H&E-stained section of a sentinel lymph node (breast cancer), from a whole-slide image, viewed at about 40×: the field is about 0.12 mm across.
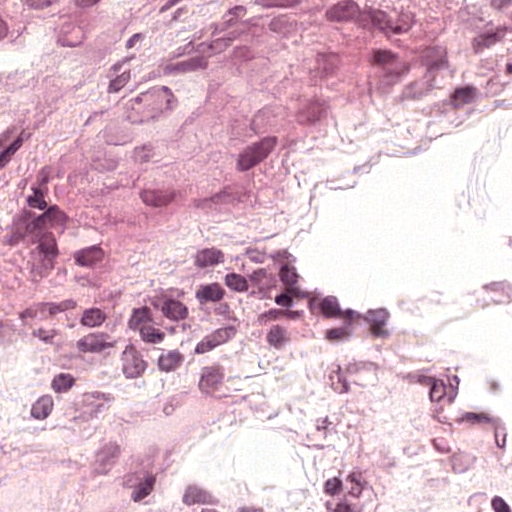
Outlines of two tumour regions, largest first (closed clockwise paths, crop pixels): region 1: (189, 78), (207, 88), (205, 122), (177, 172), (145, 200), (127, 231), (105, 234), (48, 213), (39, 197), (55, 163), (77, 144), (83, 131), (120, 103), (133, 81); region 2: (0, 0), (136, 0), (134, 15), (123, 28), (97, 31), (79, 39), (50, 57), (50, 60), (0, 72).
The annotated tumour makes up about 10% of the crop.